Lymph node section stained with H&E, from a whole-slide image of a breast-cancer sentinel node. Magnification about 2.5×, about 1.9 mm across the frame.
Image:
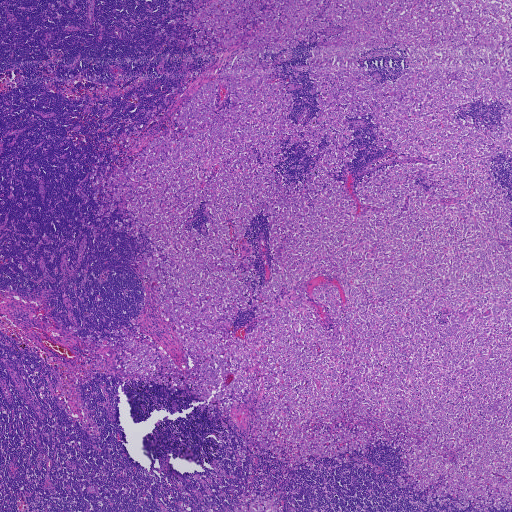
Question:
Where is the metastatic tumour in this field?
Answer:
Boundaries of six metastatic tumour regions, simplified and listed clockwise, largest first: region 1: (511, 0), (509, 510), (430, 505), (444, 477), (402, 487), (380, 439), (337, 468), (241, 462), (244, 404), (216, 417), (190, 387), (122, 374), (114, 329), (194, 364), (131, 265), (148, 235), (115, 231), (126, 194), (98, 222), (93, 197), (228, 64), (184, 23), (205, 2); region 2: (252, 492), (256, 492), (258, 495), (261, 496), (269, 494), (276, 497), (278, 499), (279, 503), (280, 504), (283, 511), (249, 511), (250, 505), (252, 502), (255, 500), (256, 497), (255, 496), (251, 496); region 3: (133, 135), (138, 138), (132, 148), (123, 153), (116, 153), (110, 144), (106, 141), (108, 137), (119, 141), (125, 141); region 4: (95, 164), (101, 164), (99, 169), (99, 174), (104, 170), (108, 164), (111, 166), (108, 174), (99, 183), (94, 186), (88, 177); region 5: (242, 502), (245, 502), (248, 511), (235, 511), (234, 508), (240, 505); region 6: (149, 109), (161, 116), (161, 119), (159, 120), (151, 119), (145, 114).
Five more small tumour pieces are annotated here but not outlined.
Tumour covers about 60% of the frame.